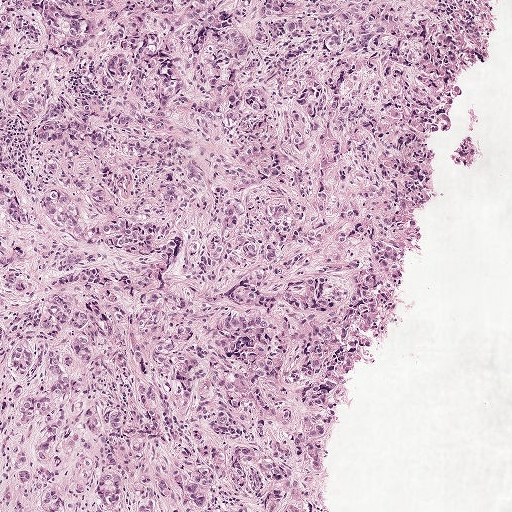
Lymph node section stained with H&E, from a whole-slide image of a breast-cancer sentinel node. Magnification about 5×, about 1 mm across the frame.
Metastatic tumour outline, simplified to 8 points and listed clockwise in crop pixels (x, y): (0, 0), (464, 0), (464, 35), (418, 102), (401, 213), (343, 339), (288, 505), (0, 511).
About 75% of the image area is annotated as tumour.